Question: 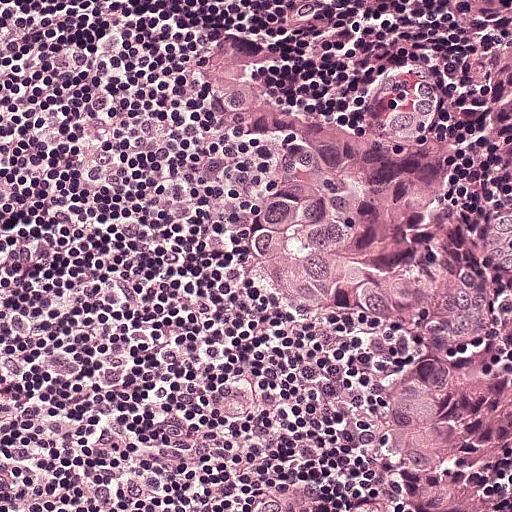
This is a crop of a whole-slide image: an H&E-stained breast-cancer sentinel lymph node section at roughly 20× magnification (the crop spans about 0.25 mm).
Roughly what share of this field is metastatic tumour?

Choices:
 (A) about 5% or less
 (B) none: no tumour is outlined
 (C) about 10% to 20%
 (D) about 25% to 45%
 (E) about 50% or more

Answer: (D) about 25% to 45%
About 40% of the field is tumour.
The outlined metastatic tumour's edge, as a closed clockwise path of 17 points: (372, 0), (511, 0), (511, 496), (502, 511), (401, 511), (351, 414), (382, 340), (228, 275), (222, 244), (240, 153), (226, 125), (173, 102), (187, 39), (224, 36), (240, 47), (251, 84), (324, 116).